Question: 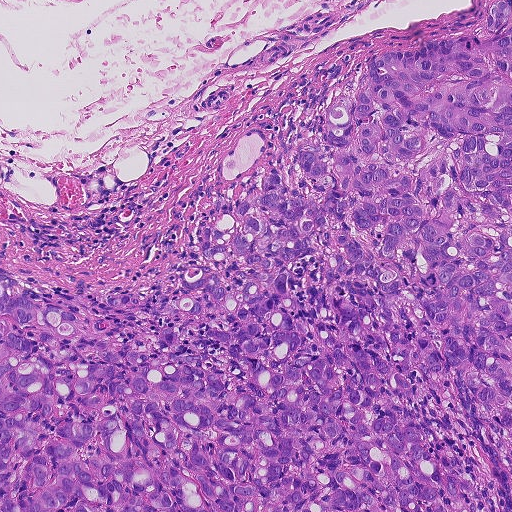
A 0.46-mm field of an H&E-stained sentinel lymph node from a breast-cancer patient (whole-slide image), shown at about 10×.
About how much of this crop is taken up by metastatic carcinoma?

Choices:
 (A) about 25% to 45%
 (B) about 5% or less
 (C) none: no tumour is outlined
 (D) about 50% or more
 (E) about 10% to 20%

Answer: (D) about 50% or more
About 65% of the field is tumour.
Tumour region outline (a closed clockwise path, crop pixels): (511, 0), (511, 511), (0, 511), (0, 268), (81, 317), (92, 340), (144, 349), (156, 342), (160, 316), (108, 308), (108, 294), (176, 290), (224, 210), (262, 192), (335, 99), (355, 104), (378, 56), (438, 38), (491, 37), (484, 14).